A 0.93-mm field of an H&E-stained sentinel lymph node from a breast-cancer patient (whole-slide image), shown at about 5×.
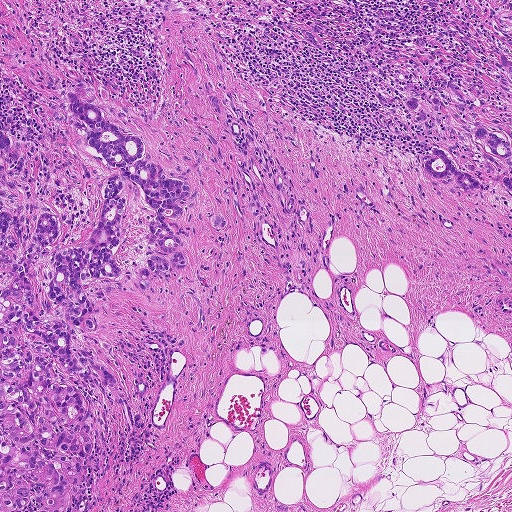
Metastatic tumour is annotated in this field.
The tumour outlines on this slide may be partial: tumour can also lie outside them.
Boundaries of three metastatic tumour regions, simplified and listed clockwise, largest first: region 1: (68, 84), (140, 133), (147, 159), (192, 182), (196, 209), (229, 223), (196, 220), (188, 267), (138, 292), (153, 212), (126, 188), (114, 256), (122, 273), (84, 286), (102, 312), (73, 345), (119, 389), (82, 386), (94, 401), (86, 421), (110, 416), (66, 511), (0, 511), (0, 127), (24, 144), (21, 191), (62, 222), (61, 247), (86, 241), (112, 171), (66, 108); region 2: (511, 0), (511, 193), (502, 184), (461, 190), (449, 173), (436, 177), (424, 171), (421, 158), (444, 138), (416, 120), (404, 103), (406, 97), (439, 94), (443, 117), (460, 128), (452, 117), (455, 97), (444, 67), (453, 59), (493, 54), (509, 7), (498, 2); region 3: (138, 413), (139, 413), (145, 423), (144, 429), (139, 430), (134, 428), (132, 422), (134, 416).
The annotated tumour makes up about 20% of the crop.